Question: 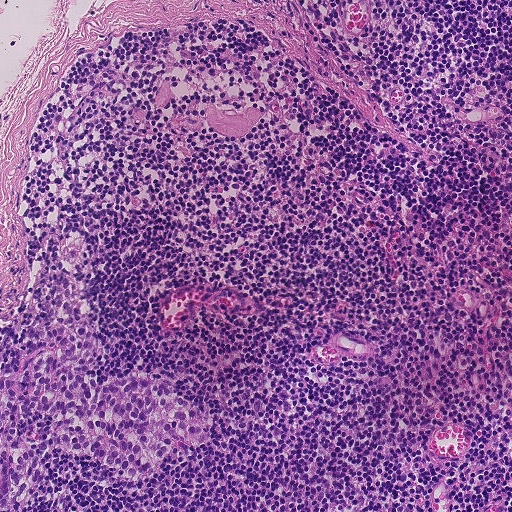
A 0.46-mm field of an H&E-stained sentinel lymph node from a breast-cancer patient (whole-slide image), shown at about 10×.
What fraction of the image area is metastatic tumour?

Choices:
 (A) none: no tumour is outlined
 (B) about 10% to 20%
 (C) about 50% or more
 (D) about 25% to 45%
 (E) about 5% or less

Answer: (B) about 10% to 20%
About 10% of the field is tumour.
Tumour region outline (a closed clockwise path, crop pixels): (66, 271), (87, 282), (104, 310), (96, 329), (119, 340), (88, 373), (97, 383), (140, 370), (172, 378), (176, 393), (213, 418), (208, 440), (196, 459), (168, 454), (129, 482), (90, 455), (51, 449), (31, 504), (0, 511), (0, 377), (48, 347), (28, 328), (48, 314), (43, 301).